Question: 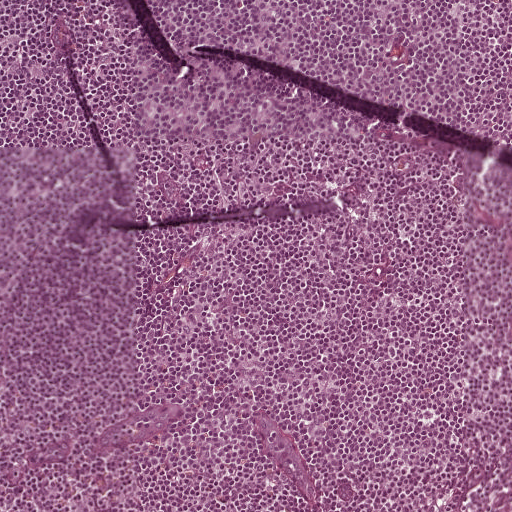
About what magnification does this crop show?

Choices:
 (A) about 5×
 (B) about 2.5×
 (C) about 20×
 (D) about 10×
 (E) about 40×

Answer: (D) about 10×
Lymph node section stained with H&E, from a whole-slide image of a breast-cancer sentinel node. Magnification about 10×, about 0.5 mm across the frame.